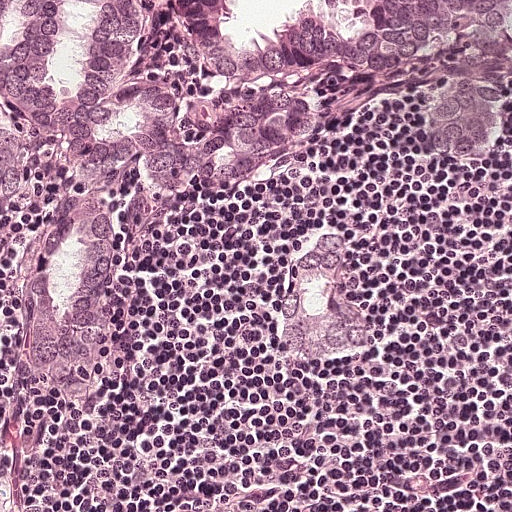
H&E-stained section of a sentinel lymph node (breast cancer), from a whole-slide image, viewed at about 20×: the field is about 0.25 mm across.
Outlines of three tumour regions, largest first (closed clockwise paths, crop pixels): region 1: (0, 0), (511, 0), (508, 159), (464, 178), (440, 172), (416, 132), (436, 76), (414, 76), (347, 111), (299, 176), (266, 196), (160, 206), (130, 194), (138, 280), (92, 382), (40, 378), (26, 220), (2, 218); region 2: (336, 228), (346, 237), (355, 257), (360, 303), (374, 334), (372, 345), (362, 352), (348, 357), (312, 359), (273, 344), (277, 298), (290, 258), (305, 237); region 3: (0, 469), (14, 472), (22, 480), (23, 490), (25, 492), (24, 511), (0, 511).
About 45% of this field is tumour.